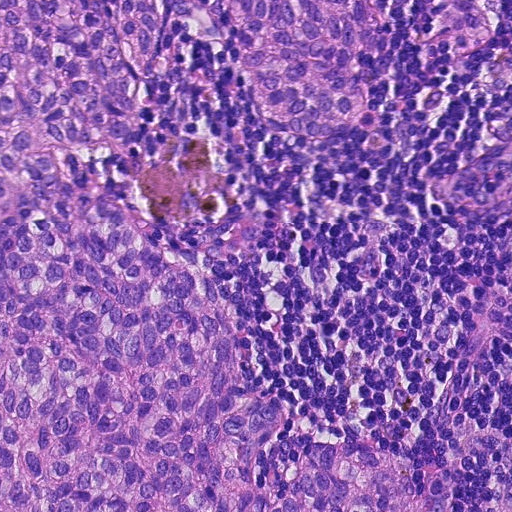
A 0.23-mm field of an H&E-stained sentinel lymph node from a breast-cancer patient (whole-slide image), shown at about 20×.
Tumour region outline (a closed clockwise path, crop pixels): (0, 0), (372, 0), (394, 48), (366, 78), (368, 108), (342, 136), (305, 141), (270, 126), (214, 8), (175, 3), (144, 146), (218, 148), (244, 176), (248, 250), (200, 276), (231, 297), (243, 397), (296, 410), (280, 443), (438, 462), (458, 494), (448, 511), (0, 511).
About 55% of this field is tumour.